A 0.5-mm field of an H&E-stained sentinel lymph node from a breast-cancer patient (whole-slide image), shown at about 10×.
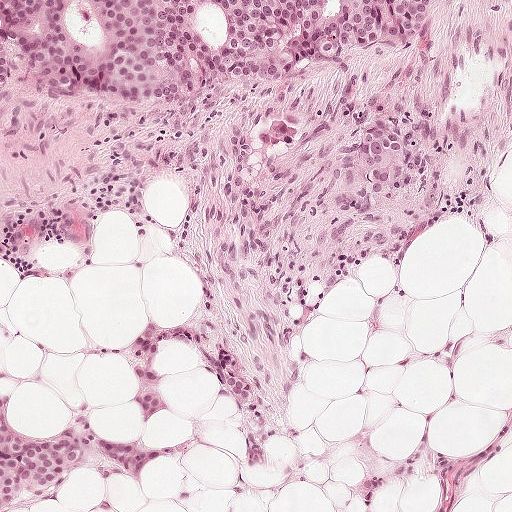
Question: Where is the metastatic tumour in this field?
Answer: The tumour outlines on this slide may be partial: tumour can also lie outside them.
Boundaries of six metastatic tumour regions, simplified and listed clockwise, largest first: region 1: (0, 0), (440, 0), (435, 22), (404, 48), (314, 60), (272, 83), (230, 84), (202, 98), (151, 103), (113, 93), (66, 94), (25, 56), (0, 82); region 2: (0, 394), (8, 397), (7, 424), (32, 440), (54, 436), (83, 414), (94, 437), (120, 443), (143, 441), (162, 452), (160, 463), (140, 481), (126, 478), (103, 482), (87, 462), (81, 462), (68, 469), (51, 491), (12, 511), (1, 511); region 3: (381, 116), (414, 138), (419, 158), (419, 164), (413, 170), (411, 184), (404, 192), (378, 196), (366, 201), (357, 198), (365, 166), (362, 136), (368, 120); region 4: (154, 322), (156, 326), (162, 328), (185, 328), (194, 339), (194, 343), (189, 344), (179, 339), (169, 339), (157, 347), (154, 357), (155, 373), (160, 391), (170, 409), (165, 414), (153, 417), (146, 424), (140, 422), (135, 404), (135, 379), (120, 358), (124, 348), (147, 323); region 5: (214, 345), (226, 345), (233, 348), (246, 363), (256, 386), (256, 402), (247, 414), (241, 414), (234, 406), (227, 389), (224, 373), (216, 361); region 6: (0, 365), (5, 367), (14, 373), (14, 377), (0, 382).
The annotated tumour makes up about 20% of the crop.